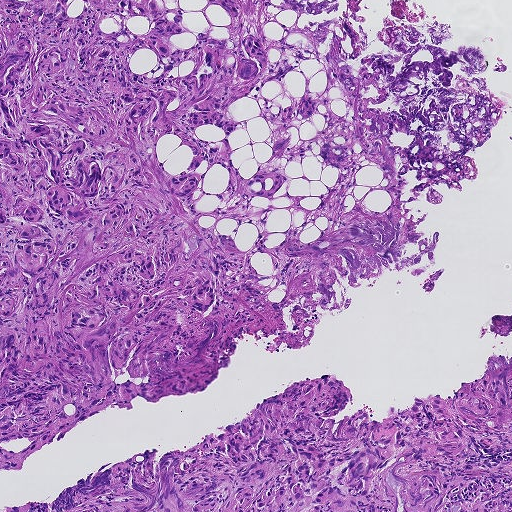
H&E-stained section of a sentinel lymph node (breast cancer), from a whole-slide image, viewed at about 5×: the field is about 0.93 mm across.
Question: Is any metastatic breast cancer visible in this crop?
Answer: Yes.
Outlines of two tumour regions, largest first (closed clockwise paths, crop pixels): region 1: (0, 0), (236, 0), (238, 34), (308, 30), (358, 81), (362, 148), (385, 172), (401, 222), (413, 214), (416, 233), (439, 232), (438, 289), (423, 289), (425, 256), (361, 287), (337, 273), (308, 343), (243, 337), (205, 389), (154, 403), (138, 396), (133, 408), (100, 413), (0, 471); region 2: (326, 372), (352, 398), (332, 416), (335, 430), (339, 417), (364, 409), (380, 420), (391, 405), (402, 411), (414, 397), (449, 396), (460, 382), (486, 372), (511, 379), (511, 511), (0, 511), (49, 502), (103, 464), (157, 450), (153, 469), (165, 454), (223, 432), (291, 382).
The annotated tumour makes up about 70% of the crop.